H&E-stained section of a sentinel lymph node (breast cancer), from a whole-slide image, viewed at about 2.5×: the field is about 1.9 mm across.
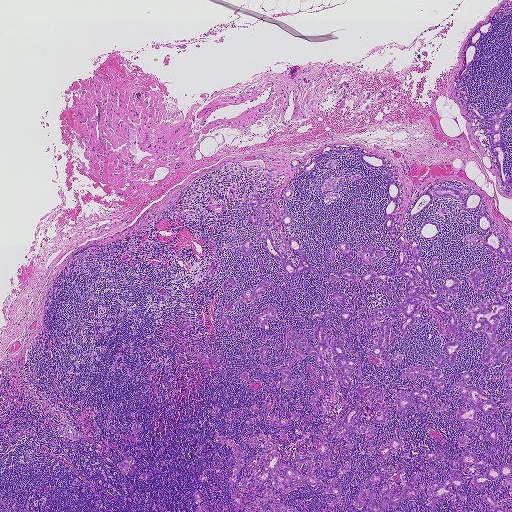
Eight metastatic tumour regions, each outlined as a closed clockwise path in crop pixels (x, y), largest first: region 1: (277, 450), (280, 454), (279, 463), (283, 463), (307, 474), (310, 473), (324, 483), (327, 482), (336, 477), (344, 463), (348, 462), (350, 465), (338, 479), (341, 494), (339, 501), (332, 504), (330, 501), (336, 496), (326, 493), (326, 486), (302, 485), (285, 492), (278, 488), (275, 490), (282, 503), (291, 509), (302, 511), (274, 511), (271, 506), (273, 487), (270, 481), (263, 481), (254, 493), (247, 490), (246, 487), (254, 474), (264, 468), (271, 454); region 2: (491, 19), (492, 28), (477, 42), (476, 54), (478, 56), (472, 62), (467, 70), (468, 74), (462, 78), (462, 82), (470, 103), (488, 116), (505, 108), (507, 100), (511, 97), (511, 111), (505, 118), (501, 130), (506, 145), (504, 171), (507, 176), (511, 174), (511, 186), (506, 186), (500, 179), (489, 147), (489, 138), (482, 127), (484, 125), (492, 124), (481, 121), (469, 111), (456, 86), (460, 78), (458, 74), (464, 64), (465, 51), (471, 37), (480, 25); region 3: (495, 296), (498, 298), (508, 308), (497, 317), (495, 328), (497, 344), (502, 347), (507, 341), (511, 340), (511, 354), (498, 362), (484, 364), (480, 355), (487, 340), (482, 329), (472, 331), (472, 324), (461, 318), (468, 310), (468, 305), (479, 304), (484, 298), (489, 303), (493, 302); region 4: (419, 471), (414, 489), (418, 490), (416, 495), (399, 502), (398, 507), (394, 508), (390, 506), (385, 511), (363, 511), (369, 499), (364, 498), (364, 507), (360, 509), (352, 504), (354, 495), (366, 489), (375, 492), (376, 497), (377, 496), (383, 482), (374, 484), (370, 481), (369, 476), (372, 473), (377, 472), (381, 473), (388, 484), (387, 489), (393, 486), (393, 493), (402, 489), (410, 479); region 5: (468, 371), (470, 377), (465, 382), (467, 389), (477, 387), (482, 393), (490, 395), (496, 411), (487, 415), (484, 415), (479, 410), (476, 415), (477, 426), (464, 429), (462, 426), (465, 425), (463, 421), (457, 418), (457, 407), (464, 410), (471, 408), (471, 404), (460, 402), (458, 389), (455, 388), (450, 390), (450, 386), (462, 381), (462, 374); region 6: (440, 186), (450, 186), (459, 190), (461, 187), (467, 187), (479, 193), (482, 199), (479, 208), (471, 211), (461, 209), (460, 206), (464, 196), (458, 200), (452, 197), (439, 197), (430, 192), (432, 201), (429, 206), (413, 216), (409, 216), (408, 214), (415, 200), (422, 193); region 7: (482, 208), (492, 226), (496, 227), (508, 242), (510, 245), (508, 251), (509, 254), (511, 253), (511, 260), (497, 258), (492, 250), (486, 246), (464, 243), (464, 238), (473, 234), (484, 239), (488, 231), (484, 232), (479, 228), (477, 222), (479, 216), (475, 215); region 8: (264, 229), (268, 232), (281, 255), (293, 266), (296, 266), (299, 258), (302, 258), (297, 252), (290, 250), (288, 243), (289, 237), (292, 236), (295, 237), (297, 239), (303, 253), (306, 255), (307, 261), (317, 274), (308, 270), (302, 271), (292, 280), (279, 260), (276, 261), (262, 248), (262, 245), (264, 245), (265, 242), (257, 235), (258, 232).
One more annotated tumour region covers under 5% of the frame and lies mostly in its bottom right.
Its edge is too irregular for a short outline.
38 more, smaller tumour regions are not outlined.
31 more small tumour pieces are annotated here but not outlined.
Tumour covers about 10% of the frame.